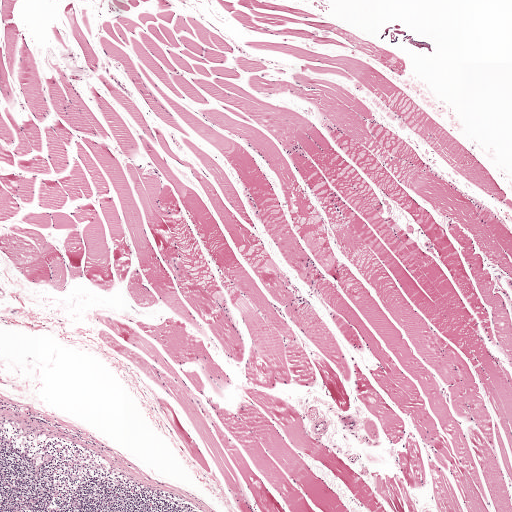
H&E-stained section of a sentinel lymph node (breast cancer), from a whole-slide image, viewed at about 2.5×: the field is about 2.0 mm across.